Image:
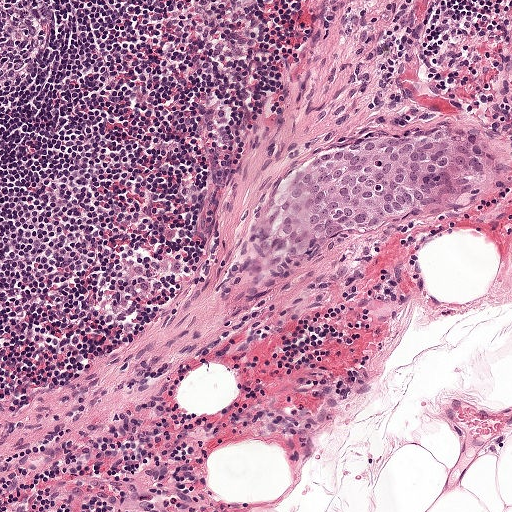
Lymph node section stained with H&E, from a whole-slide image of a breast-cancer sentinel node. Magnification about 10×, about 0.5 mm across the frame.
Question:
Where is the metastatic tumour in this field?
Answer:
Metastatic tumour outline, simplified to 14 points and listed clockwise in crop pixels (x, y): (469, 124), (485, 131), (491, 148), (468, 191), (402, 221), (350, 233), (308, 253), (291, 268), (258, 270), (261, 232), (311, 162), (350, 150), (386, 133), (428, 136).
About 5% of this field is tumour.